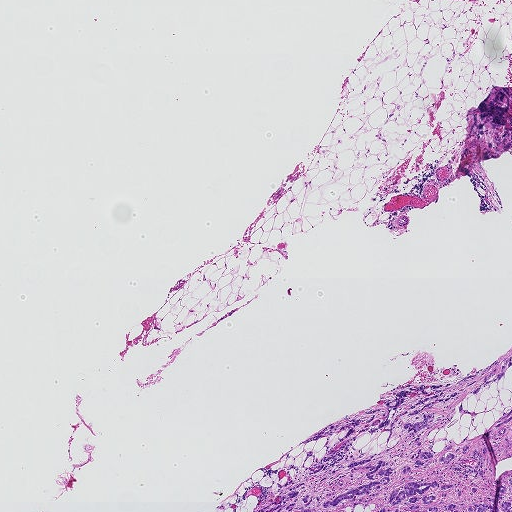
H&E-stained section of a sentinel lymph node (breast cancer), from a whole-slide image, viewed at about 2.5×: the field is about 1.9 mm across.
Metastatic tumour is annotated in this field.
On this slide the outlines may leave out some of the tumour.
The outlined metastatic tumour's edge, as a closed clockwise path of 22 points: (511, 356), (500, 380), (464, 398), (476, 415), (458, 412), (461, 399), (428, 432), (433, 452), (476, 436), (511, 405), (511, 511), (256, 511), (305, 472), (307, 449), (316, 458), (325, 451), (325, 437), (299, 442), (401, 385), (458, 381), (498, 357), (497, 372).
The annotated tumour makes up about 10% of the crop.